Image:
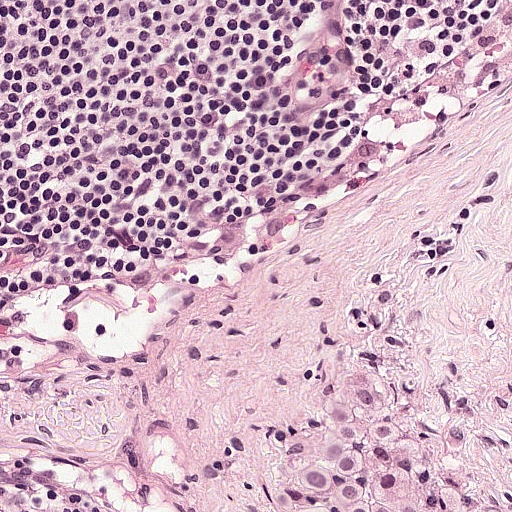
A 0.25-mm field of an H&E-stained sentinel lymph node from a breast-cancer patient (whole-slide image), shown at about 20×.
Question:
Show where the tumour is in this image.
Answer:
One metastatic tumour region; its boundary, reduced to 8 corners and listed clockwise: (356, 366), (410, 388), (439, 412), (473, 475), (501, 511), (263, 511), (284, 426), (324, 376).
Tumour covers about 10% of the frame.